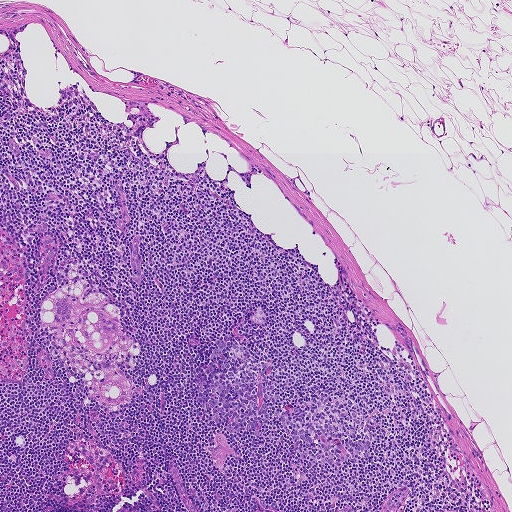
This is a crop of a whole-slide image: an H&E-stained breast-cancer sentinel lymph node section at roughly 5× magnification (the crop spans about 0.93 mm).